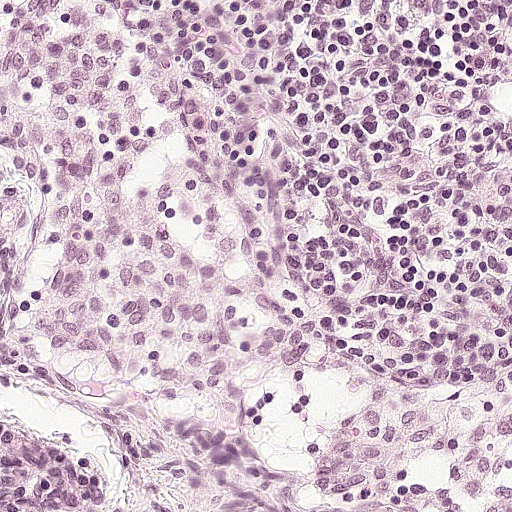
H&E-stained section of a sentinel lymph node (breast cancer), from a whole-slide image, viewed at about 20×: the field is about 0.25 mm across.